This is a crop of a whole-slide image: an H&E-stained breast-cancer sentinel lymph node section at roughly 2.5× magnification (the crop spans about 2.0 mm).
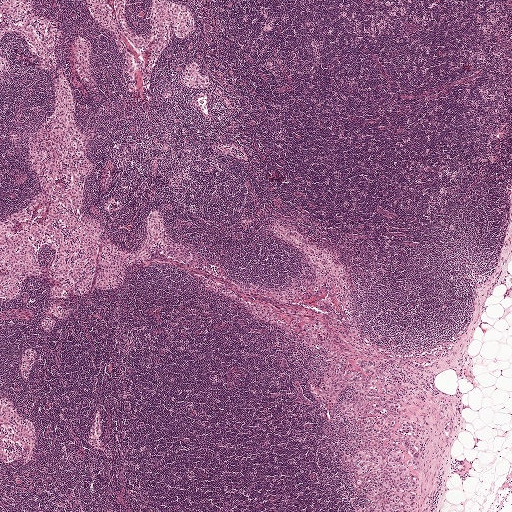
Boundaries of three metastatic tumour regions, simplified and listed clockwise, largest first: region 1: (366, 386), (399, 401), (403, 412), (396, 422), (416, 429), (413, 438), (420, 441), (423, 461), (411, 511), (357, 511), (383, 478), (379, 473), (358, 485), (344, 464), (342, 457), (368, 439), (360, 421), (336, 407), (342, 398); region 2: (320, 321), (326, 325), (324, 336), (318, 344), (307, 346), (301, 342), (303, 331), (301, 326), (308, 322); region 3: (364, 355), (374, 362), (376, 366), (376, 376), (372, 377), (365, 374), (356, 365), (355, 360).
Tumour covers about 5% of the frame.